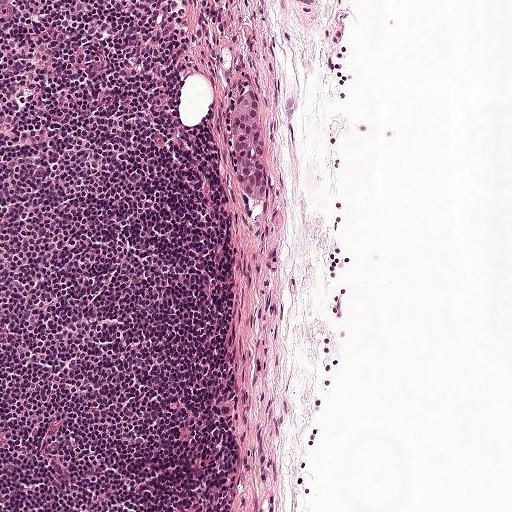
A 0.5-mm field of an H&E-stained sentinel lymph node from a breast-cancer patient (whole-slide image), shown at about 10×.
The outlined metastatic tumour's edge, as a closed clockwise path of 14 points: (249, 88), (259, 94), (261, 117), (268, 132), (268, 183), (264, 199), (259, 201), (249, 198), (235, 187), (233, 168), (226, 147), (229, 116), (233, 109), (233, 100).
Tumour covers under 5% of the frame.